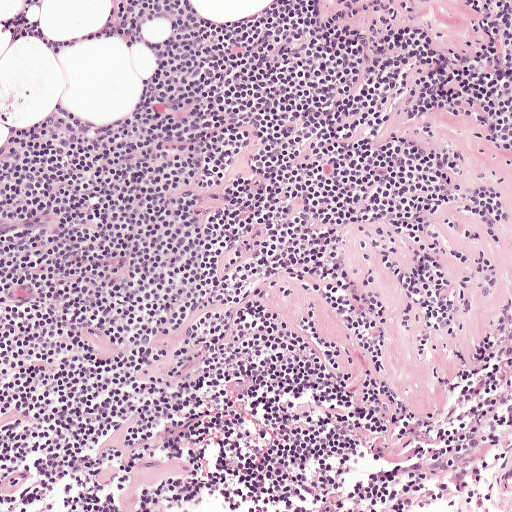
Lymph node section stained with H&E, from a whole-slide image of a breast-cancer sentinel node. Magnification about 10×, about 0.5 mm across the frame.